This is a crop of a whole-slide image: an H&E-stained breast-cancer sentinel lymph node section at roughly 20× magnification (the crop spans about 0.25 mm).
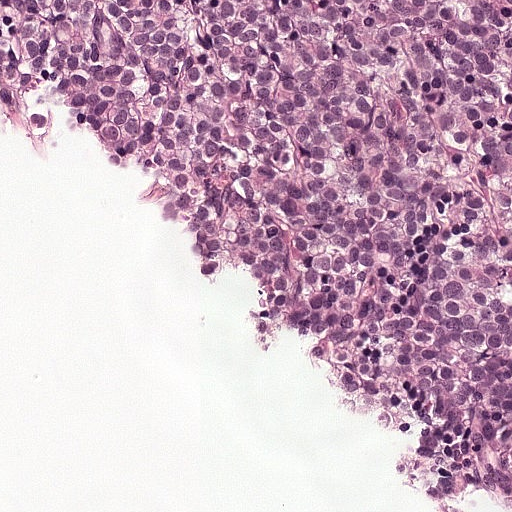
This field holds annotated metastatic tumour.
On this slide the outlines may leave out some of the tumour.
Tumour region outline (a closed clockwise path, crop pixels): (0, 0), (511, 0), (511, 511), (496, 511), (246, 285), (158, 231), (0, 160).
The annotated tumour makes up about 60% of the crop.